Lymph node section stained with H&E, from a whole-slide image of a breast-cancer sentinel node. Magnification about 2.5×, about 2.0 mm across the frame.
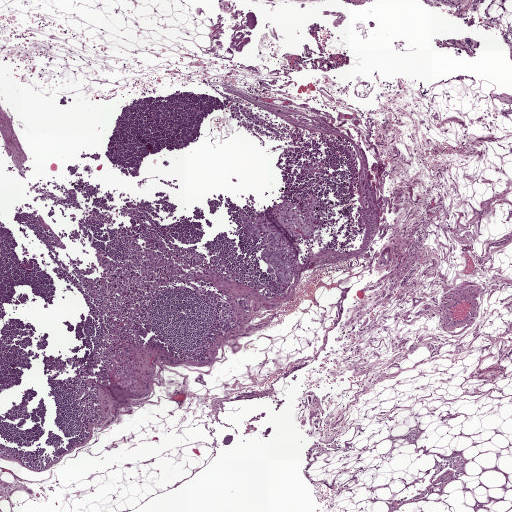
Two metastatic tumour regions, each outlined as a closed clockwise path in crop pixels (x, y), largest first: region 1: (304, 191), (311, 192), (320, 201), (321, 207), (315, 236), (310, 238), (302, 237), (295, 277), (289, 288), (284, 289), (277, 283), (274, 275), (268, 274), (264, 262), (259, 260), (260, 238), (243, 233), (238, 215), (242, 207), (249, 216), (254, 211); region 2: (299, 116), (308, 117), (312, 120), (308, 123), (296, 121).
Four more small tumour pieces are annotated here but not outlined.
The annotated tumour makes up under 5% of the crop.